Lymph node section stained with H&E, from a whole-slide image of a breast-cancer sentinel node. Magnification about 40×, about 0.12 mm across the frame.
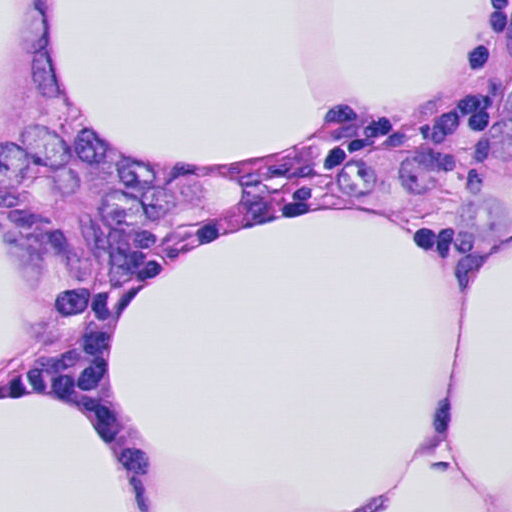
Tumour region outline (a closed clockwise path, crop pixels): (24, 0), (57, 0), (67, 78), (85, 116), (121, 146), (289, 178), (330, 170), (401, 119), (511, 73), (511, 244), (460, 280), (390, 227), (263, 219), (116, 311), (72, 321), (27, 311), (0, 247), (0, 110).
Tumour covers about 25% of the frame.